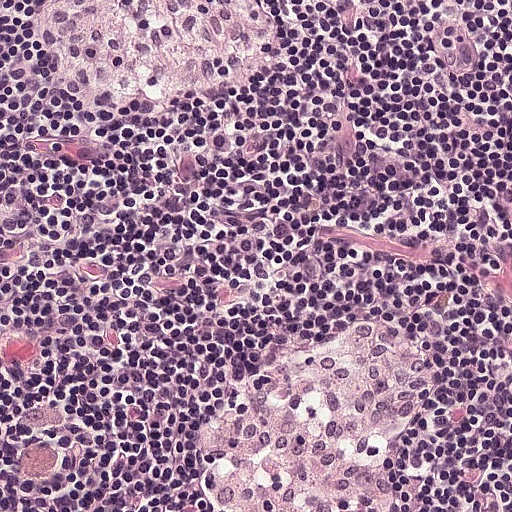
Lymph node section stained with H&E, from a whole-slide image of a breast-cancer sentinel node. Magnification about 20×, about 0.25 mm across the frame.